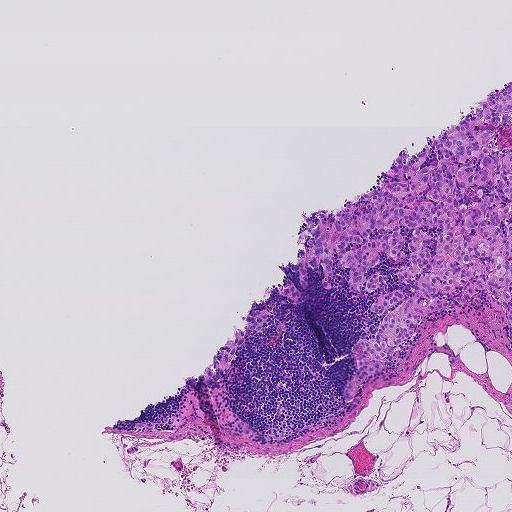
Lymph node section stained with H&E, from a whole-slide image of a breast-cancer sentinel node. Magnification about 5×, about 0.93 mm across the frame.
Metastatic tumour is annotated in this field.
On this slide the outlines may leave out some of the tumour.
Boundaries of two metastatic tumour regions, simplified and listed clockwise, largest first: region 1: (511, 84), (511, 337), (482, 290), (423, 320), (345, 401), (350, 349), (373, 340), (387, 310), (368, 308), (390, 291), (409, 296), (414, 279), (395, 272), (410, 260), (379, 253), (362, 274), (386, 284), (354, 294), (338, 251), (330, 287), (320, 266), (308, 268), (301, 305), (291, 304), (275, 294), (287, 276), (301, 291), (288, 261), (307, 253), (301, 233), (375, 187), (404, 148), (403, 164), (423, 146), (418, 170), (431, 168), (441, 131); region 2: (264, 309), (269, 314), (263, 328), (250, 334), (244, 342), (238, 346), (231, 362), (230, 370), (224, 371), (218, 369), (224, 355), (230, 350), (218, 348), (225, 341), (233, 340), (235, 336), (232, 332), (239, 328), (244, 331), (245, 318), (250, 312).
About 15% of the image area is annotated as tumour.